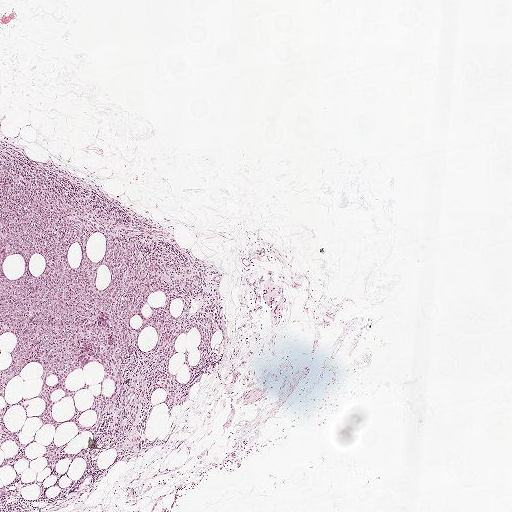
H&E-stained section of a sentinel lymph node (breast cancer), from a whole-slide image, viewed at about 2.5×: the field is about 2.0 mm across.
Question: Describe where the metastatic carcinoma lies in this crop.
Answer: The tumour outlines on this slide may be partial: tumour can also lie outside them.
The outlined metastatic tumour's edge, as a closed clockwise path of 40 points: (0, 145), (104, 194), (191, 257), (205, 279), (188, 317), (205, 302), (221, 310), (212, 367), (188, 402), (169, 414), (164, 390), (152, 392), (145, 451), (101, 451), (101, 475), (34, 511), (0, 511), (16, 473), (0, 466), (17, 449), (0, 449), (5, 402), (12, 406), (3, 422), (23, 431), (33, 460), (14, 465), (37, 482), (25, 500), (42, 482), (47, 496), (60, 493), (44, 446), (75, 454), (92, 435), (36, 418), (39, 363), (0, 397), (18, 340), (0, 336).
The outline encloses 16 non-tumour holes totalling about 15% of the region's area.
The annotated tumour makes up about 15% of the crop.